Question: 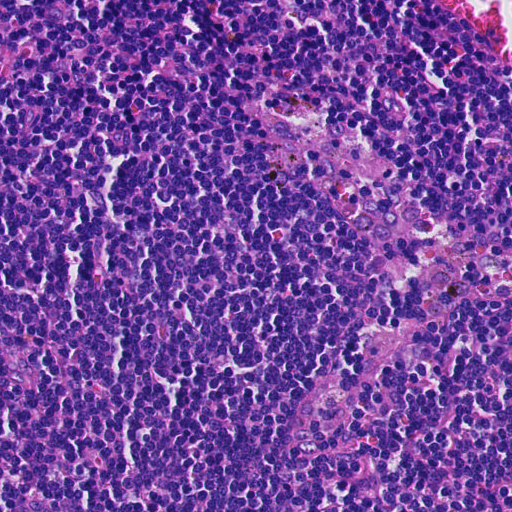
At roughly what magnification is this field shown?

Choices:
 (A) about 10×
 (B) about 2.5×
 (C) about 5×
 (D) about 20×
 (E) about 40×

Answer: (D) about 20×
H&E-stained section of a sentinel lymph node (breast cancer), from a whole-slide image, viewed at about 20×: the field is about 0.23 mm across.